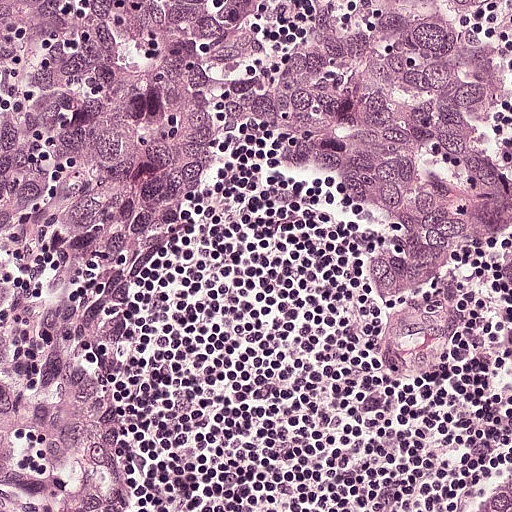
H&E-stained section of a sentinel lymph node (breast cancer), from a whole-slide image, viewed at about 20×: the field is about 0.25 mm across.
This field holds annotated metastatic tumour.
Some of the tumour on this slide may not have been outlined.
Outlines of two tumour regions, largest first (closed clockwise paths, crop pixels): region 1: (0, 0), (511, 0), (498, 53), (511, 229), (413, 287), (368, 281), (356, 216), (319, 196), (220, 204), (128, 381), (142, 455), (205, 511), (0, 511); region 2: (511, 438), (511, 511), (451, 511), (464, 498), (493, 475).
About 60% of the image area is annotated as tumour.